Question: 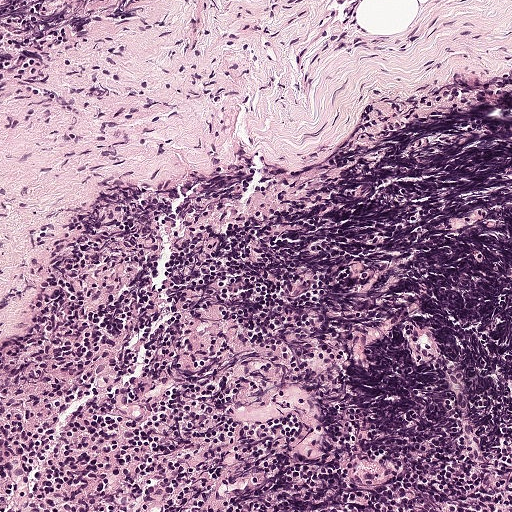
H&E-stained section of a sentinel lymph node (breast cancer), from a whole-slide image, viewed at about 10×: the field is about 0.5 mm across.
Estimate the proportion of this field that is metastatic tumour.

Choices:
 (A) about 25% to 45%
 (B) about 50% or more
 (C) about 5% or less
 (D) none: no tumour is outlined
 (E) about 10% to 20%

Answer: (D) none: no tumour is outlined
No metastatic tumour is outlined in this field.